Lymph node section stained with H&E, from a whole-slide image of a breast-cancer sentinel node. Magnification about 20×, about 0.23 mm across the frame.
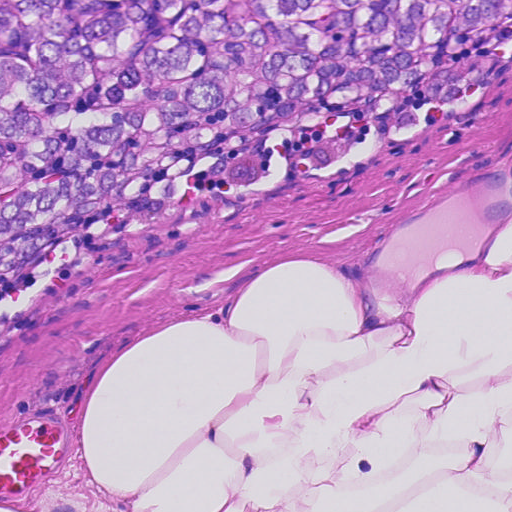
One metastatic tumour region; its boundary, reduced to 9 corners and listed clockwise: (0, 0), (511, 0), (511, 47), (492, 72), (404, 109), (286, 124), (146, 172), (67, 217), (0, 288).
About 30% of the image area is annotated as tumour.